Question: 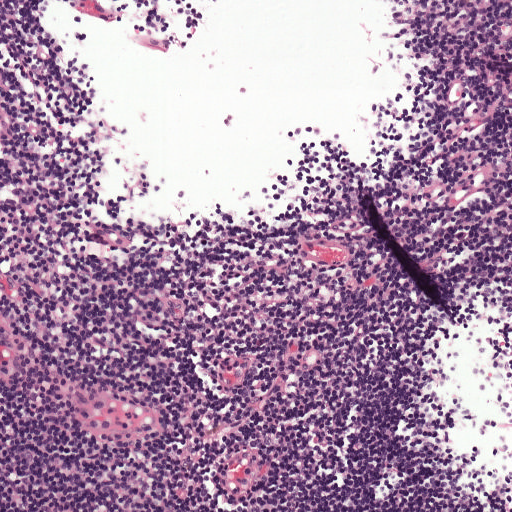
About what magnification does this crop show?

Choices:
 (A) about 10×
 (B) about 20×
 (C) about 5×
 (D) about 40×
 (E) about 2.5×

Answer: (A) about 10×
Lymph node section stained with H&E, from a whole-slide image of a breast-cancer sentinel node. Magnification about 10×, about 0.5 mm across the frame.